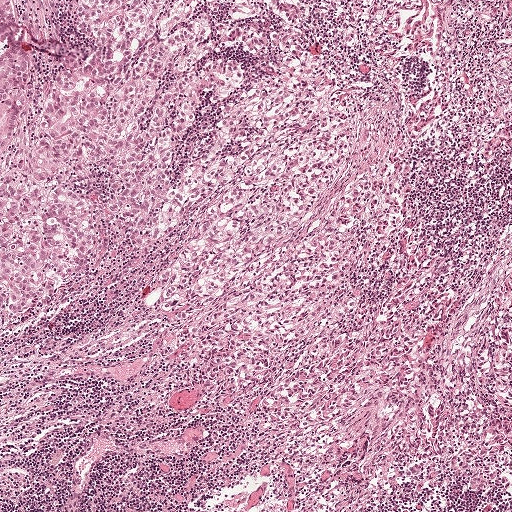
This is a crop of a whole-slide image: an H&E-stained breast-cancer sentinel lymph node section at roughly 5× magnification (the crop spans about 1 mm).
Question: Is there metastatic carcinoma in this field?
Answer: Yes.
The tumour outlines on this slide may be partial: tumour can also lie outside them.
The outlined metastatic tumour's edge, as a closed clockwise path of 13 points: (0, 184), (27, 193), (57, 187), (79, 196), (89, 209), (97, 235), (94, 268), (54, 282), (46, 300), (31, 299), (21, 312), (9, 313), (1, 308).
About 5% of the image area is annotated as tumour.

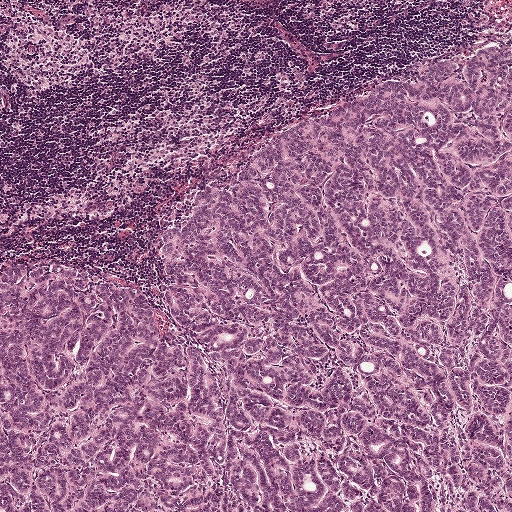
This is a crop of a whole-slide image: an H&E-stained breast-cancer sentinel lymph node section at roughly 5× magnification (the crop spans about 1 mm).
Question: Is there metastatic carcinoma in this field?
Answer: Yes.
Metastatic tumour outline, simplified to 9 points and listed clockwise in crop pixels (x, y): (511, 38), (511, 511), (0, 511), (0, 261), (72, 255), (158, 293), (158, 235), (252, 144), (379, 76).
About 70% of the image area is annotated as tumour.

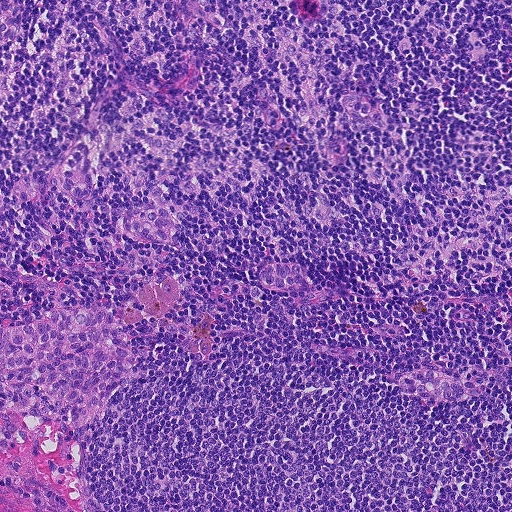
This is a crop of a whole-slide image: an H&E-stained breast-cancer sentinel lymph node section at roughly 10× magnification (the crop spans about 0.46 mm).
Question: Is there metastatic carcinoma in this field?
Answer: Yes.
Three metastatic tumour regions, each outlined as a closed clockwise path in crop pixels (x, y), largest first: region 1: (166, 280), (184, 283), (180, 301), (162, 318), (190, 325), (209, 310), (215, 319), (210, 362), (193, 361), (179, 339), (152, 326), (134, 325), (120, 334), (134, 347), (135, 365), (127, 383), (90, 425), (73, 432), (13, 412), (0, 413), (0, 328), (27, 323), (62, 307), (118, 309); region 2: (0, 0), (20, 0), (20, 31), (8, 40), (0, 40); region 3: (0, 269), (15, 274), (32, 280), (0, 279).
About 5% of this field is tumour.

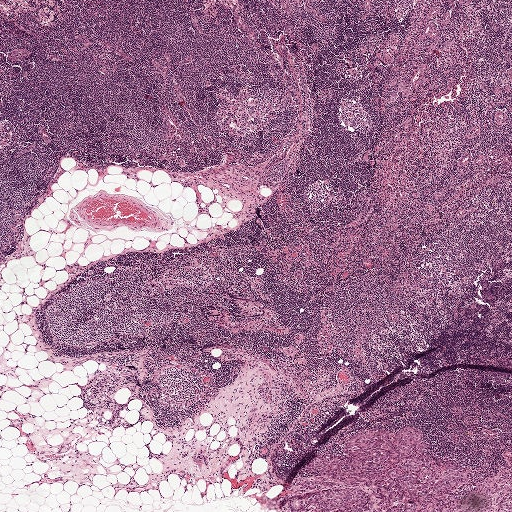
H&E-stained section of a sentinel lymph node (breast cancer), from a whole-slide image, viewed at about 2.5×: the field is about 2.0 mm across.
Question: Is there metastatic carcinoma in this field?
Answer: Yes.
The outlined metastatic tumour's edge, as a closed clockwise path of 21 points: (405, 426), (418, 429), (435, 454), (470, 471), (466, 482), (455, 490), (455, 498), (464, 497), (489, 477), (511, 471), (511, 511), (288, 511), (288, 499), (298, 493), (342, 486), (308, 467), (312, 460), (341, 455), (346, 439), (361, 432), (393, 433).
The annotated tumour makes up about 5% of the crop.